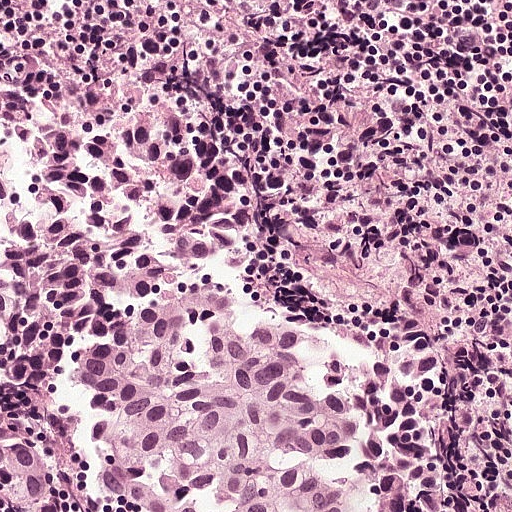
This is a crop of a whole-slide image: an H&E-stained breast-cancer sentinel lymph node section at roughly 20× magnification (the crop spans about 0.25 mm).
Question: Trace the edge of each tumour region in this crop, as (x, y) pixel points.
Answer: Outlines of two tumour regions, largest first (closed clockwise paths, crop pixels): region 1: (9, 60), (125, 98), (225, 164), (244, 197), (245, 230), (223, 264), (428, 388), (453, 432), (455, 511), (144, 511), (90, 439), (90, 375), (58, 397), (4, 376), (0, 62); region 2: (0, 420), (6, 420), (42, 437), (48, 442), (56, 458), (55, 478), (50, 486), (46, 506), (38, 511), (18, 511), (10, 510), (0, 504).
The annotated tumour makes up about 50% of the crop.